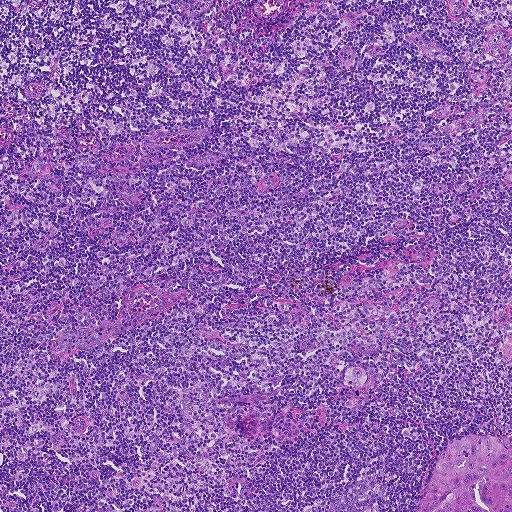
H&E-stained section of a sentinel lymph node (breast cancer), from a whole-slide image, viewed at about 5×: the field is about 0.93 mm across.
Boundaries of two metastatic tumour regions, simplified and listed clockwise, largest first: region 1: (511, 434), (511, 511), (416, 511), (435, 464), (445, 446), (452, 439), (463, 435); region 2: (361, 367), (367, 374), (366, 382), (359, 388), (348, 388), (342, 380), (344, 370).
Under 5% of this field is tumour.